Question: 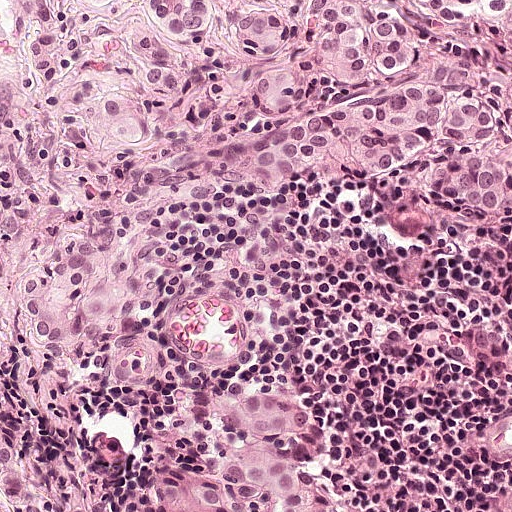
Lymph node section stained with H&E, from a whole-slide image of a breast-cancer sentinel node. Magnification about 20×, about 0.25 mm across the frame.
Estimate the proportion of this field that is metastatic tumour.

Choices:
 (A) none: no tumour is outlined
 (B) about 50% or more
 (C) about 5% or less
 (D) about 25% to 45%
 (E) about 10% to 20%

Answer: (B) about 50% or more
About 70% of the field is tumour.
The outlined metastatic tumour's edge, as a closed clockwise path of 12 points: (0, 0), (511, 0), (511, 220), (454, 226), (358, 163), (202, 237), (167, 284), (163, 302), (187, 360), (352, 428), (354, 506), (0, 511).